Image:
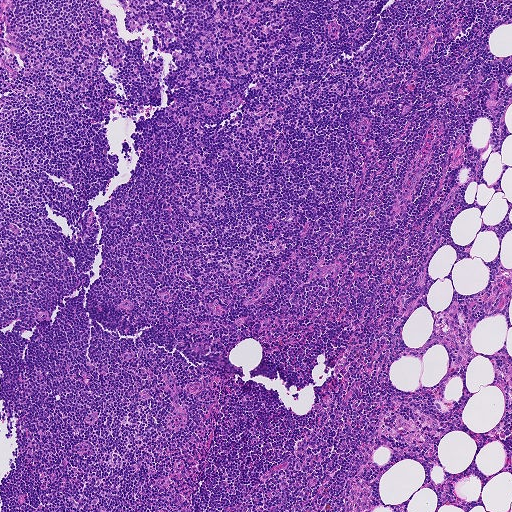
A 0.93-mm field of an H&E-stained sentinel lymph node from a breast-cancer patient (whole-slide image), shown at about 5×.
Question:
Is there metastatic carcinoma in this field?
Answer:
No: no metastatic tumour is outlined anywhere in this field.